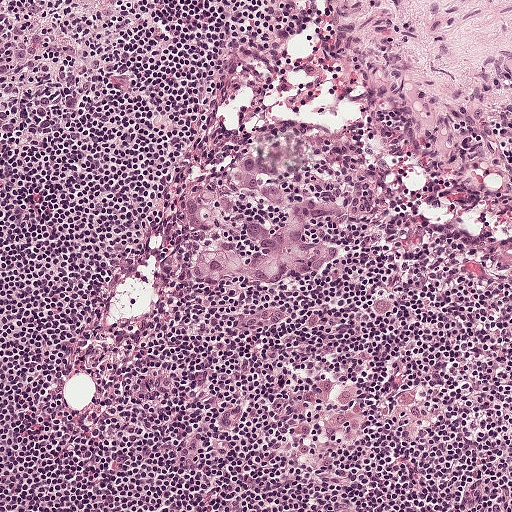
A 0.5-mm field of an H&E-stained sentinel lymph node from a breast-cancer patient (whole-slide image), shown at about 10×.
Tumour region outline (a closed clockwise path, crop pixels): (281, 155), (290, 192), (317, 194), (354, 212), (343, 219), (327, 215), (314, 218), (318, 236), (346, 242), (346, 254), (324, 272), (280, 281), (247, 275), (217, 281), (194, 272), (198, 236), (180, 198), (212, 174), (230, 174), (246, 156).
About 5% of the image area is annotated as tumour.